A 0.23-mm field of an H&E-stained sentinel lymph node from a breast-cancer patient (whole-slide image), shown at about 20×.
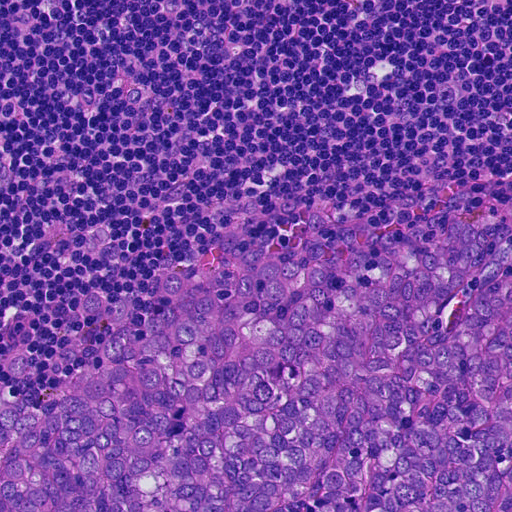
The outlined metastatic tumour's edge, as a closed clockwise path of 13 points: (418, 212), (511, 239), (511, 511), (0, 511), (9, 348), (27, 350), (41, 382), (97, 362), (113, 330), (74, 300), (90, 283), (132, 292), (305, 220).
The annotated tumour makes up about 50% of the crop.